H&E-stained section of a sentinel lymph node (breast cancer), from a whole-slide image, viewed at about 10×: the field is about 0.5 mm across.
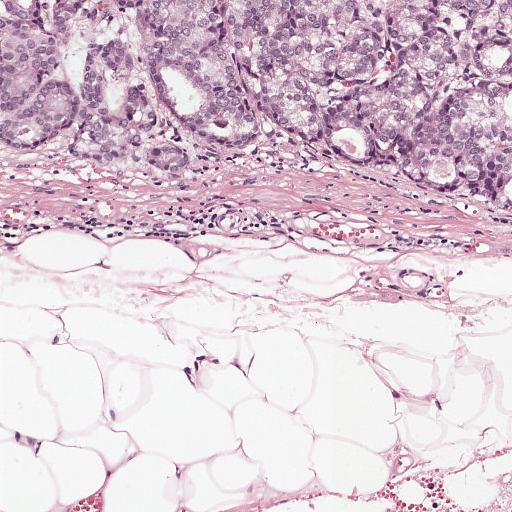
One metastatic tumour region; its boundary, reduced to 7 corners and listed clockwise: (0, 0), (511, 0), (511, 213), (386, 194), (286, 154), (225, 174), (7, 154).
Tumour covers about 35% of the frame.